Question: 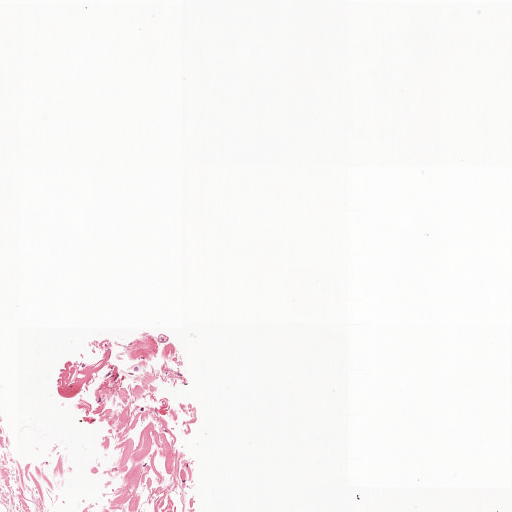
Which magnification is this H&E lymph node field most likely shown at?

Choices:
 (A) about 5×
 (B) about 2.5×
 (C) about 40×
 (D) about 20×
 (E) about 10×

Answer: (A) about 5×
A 1-mm field of an H&E-stained sentinel lymph node from a breast-cancer patient (whole-slide image), shown at about 5×.
One metastatic tumour region; its boundary, reduced to 10 corners and listed clockwise: (136, 364), (145, 365), (145, 366), (144, 372), (140, 372), (134, 372), (131, 370), (125, 371), (127, 368), (133, 365).
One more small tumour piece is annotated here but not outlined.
Under 5% of the image area is annotated as tumour.